Question: 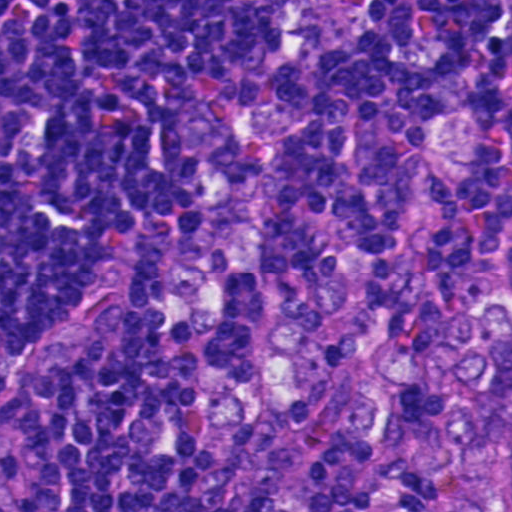
At roughly what magnification is this field shown?

Choices:
 (A) about 2.5×
 (B) about 10×
 (C) about 40×
 (D) about 20×
 (E) about 5×

Answer: (C) about 40×
A 0.12-mm field of an H&E-stained sentinel lymph node from a breast-cancer patient (whole-slide image), shown at about 40×.
Outlines of three tumour regions, largest first (closed clockwise paths, crop pixels): region 1: (443, 80), (502, 107), (443, 247), (308, 387), (215, 443), (168, 383), (133, 288), (242, 88), (328, 88), (302, 160), (306, 237), (374, 181); region 2: (511, 238), (511, 511), (394, 511), (393, 495), (347, 457), (318, 403), (356, 349), (490, 265); region 3: (266, 504), (288, 511), (262, 511).
About 40% of the image area is annotated as tumour.